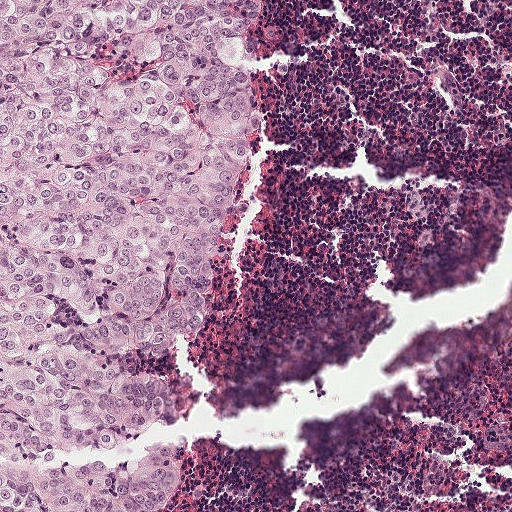
Lymph node section stained with H&E, from a whole-slide image of a breast-cancer sentinel node. Magnification about 10×, about 0.5 mm across the frame.
Metastatic tumour outline, simplified to 18 points and listed clockwise in crop pixels (x, y): (0, 0), (264, 0), (252, 29), (214, 46), (251, 79), (263, 122), (209, 315), (132, 357), (136, 372), (170, 389), (168, 423), (80, 451), (48, 448), (33, 464), (159, 462), (173, 476), (160, 511), (0, 511).
About 40% of this field is tumour.